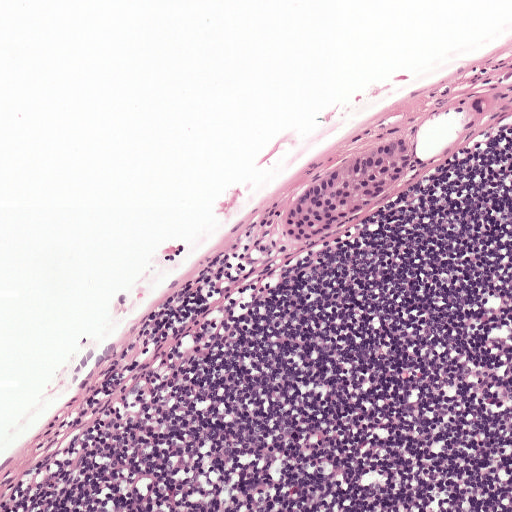
This is a crop of a whole-slide image: an H&E-stained breast-cancer sentinel lymph node section at roughly 10× magnification (the crop spans about 0.5 mm).
The outlined metastatic tumour's edge, as a closed clockwise path of 10 points: (402, 136), (410, 142), (408, 173), (356, 215), (310, 242), (286, 238), (281, 223), (296, 199), (313, 179), (371, 138).
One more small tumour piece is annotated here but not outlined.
About 5% of the image area is annotated as tumour.